Question: 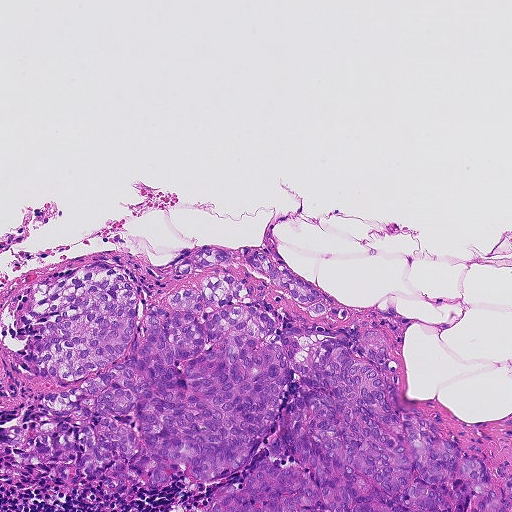
A 0.46-mm field of an H&E-stained sentinel lymph node from a breast-cancer patient (whole-slide image), shown at about 10×.
Roughly what share of this field is metastatic tumour?

Choices:
 (A) about 10% to 20%
 (B) about 5% or less
 (C) none: no tumour is outlined
 (D) about 50% or more
 (E) about 25% to 45%

Answer: (E) about 25% to 45%
About 30% of the field is tumour.
Boundaries of two metastatic tumour regions, simplified and listed clockwise, largest first: region 1: (98, 262), (166, 309), (168, 293), (222, 273), (278, 328), (380, 334), (397, 403), (484, 462), (498, 493), (511, 472), (511, 511), (204, 511), (244, 470), (152, 490), (50, 484), (52, 466), (4, 436), (35, 431), (39, 393), (84, 378), (18, 365), (31, 288); region 2: (205, 246), (230, 250), (246, 247), (262, 249), (298, 278), (334, 299), (336, 307), (344, 307), (350, 312), (349, 320), (341, 321), (326, 317), (318, 319), (310, 315), (286, 292), (250, 271), (234, 264), (227, 269), (210, 266), (177, 281), (170, 277), (170, 269).